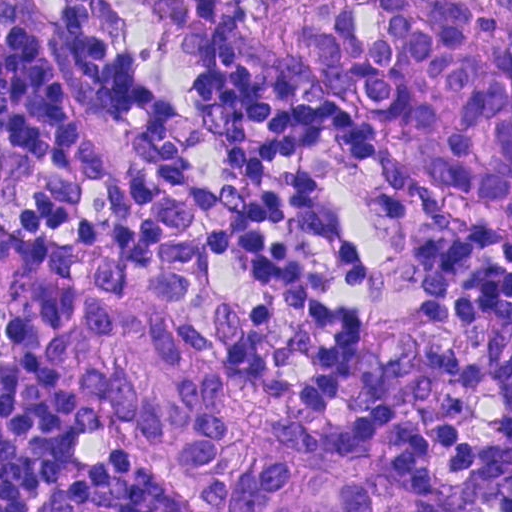
A 0.12-mm field of an H&E-stained sentinel lymph node from a breast-cancer patient (whole-slide image), shown at about 40×.
Two metastatic tumour regions, each outlined as a closed clockwise path in crop pixels (x, y), largest first: region 1: (170, 193), (204, 229), (209, 291), (248, 317), (229, 363), (238, 411), (287, 409), (335, 426), (367, 463), (446, 511), (196, 508), (173, 498), (38, 362), (42, 337), (103, 293), (148, 276), (162, 229), (150, 207); region 2: (279, 0), (511, 0), (511, 248), (421, 192), (344, 114), (307, 111), (275, 92), (256, 61), (258, 24).
The annotated tumour makes up about 35% of the crop.